Image:
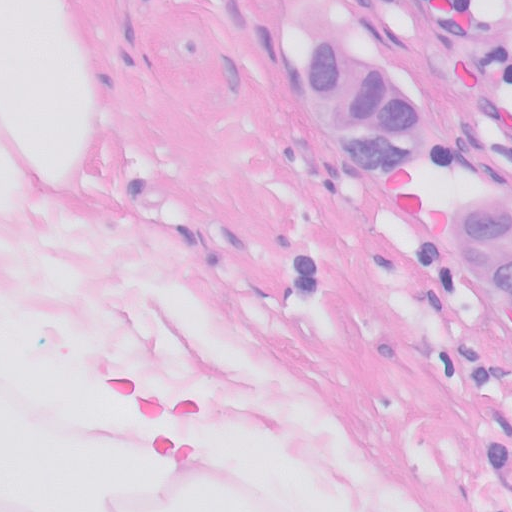
H&E-stained section of a sentinel lymph node (breast cancer), from a whole-slide image, viewed at about 40×: the field is about 0.13 mm across.
Question:
Which parts of this field are metastatic tumour? Answer with the outline of each region, in pixels.
Answer:
Two metastatic tumour regions, each outlined as a closed clockwise path in crop pixels (x, y), largest first: region 1: (327, 23), (355, 49), (387, 64), (413, 84), (430, 108), (430, 137), (419, 162), (392, 175), (365, 176), (323, 140), (295, 87), (288, 58), (299, 29); region 2: (472, 191), (502, 194), (511, 200), (511, 313), (483, 285), (456, 270), (435, 248), (426, 220), (444, 196).
About 10% of this field is tumour.